Image:
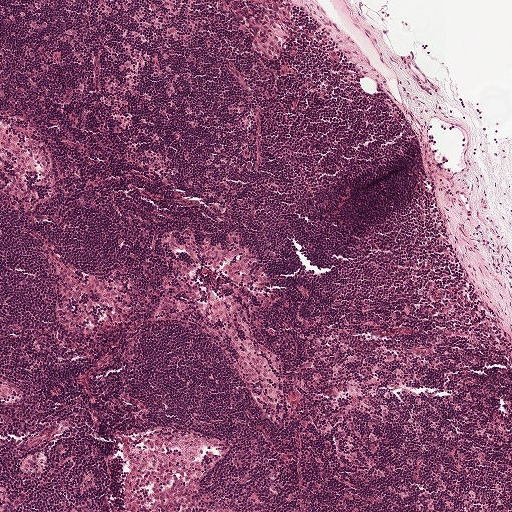
H&E-stained section of a sentinel lymph node (breast cancer), from a whole-slide image, viewed at about 5×: the field is about 1 mm across.
Question:
Is there metastatic carcinoma in this field?
Answer:
No: no metastatic tumour is outlined anywhere in this field.